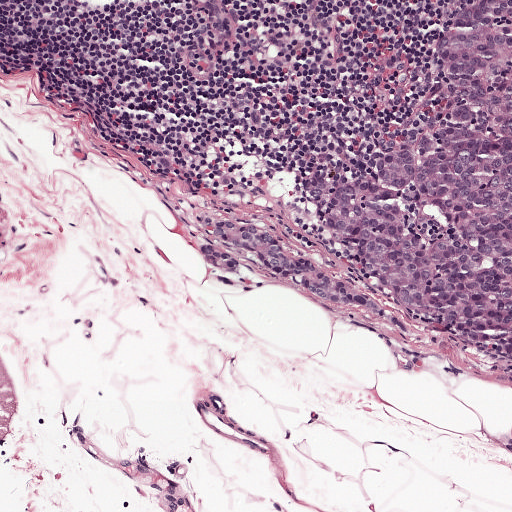
Lymph node section stained with H&E, from a whole-slide image of a breast-cancer sentinel node. Magnification about 10×, about 0.5 mm across the frame.
Metastatic tumour outline, simplified to 19 points and listed clockwise in crop pixels (x, y): (468, 0), (511, 0), (511, 381), (469, 345), (429, 328), (388, 327), (278, 278), (227, 274), (202, 261), (190, 218), (206, 206), (242, 210), (330, 268), (344, 256), (319, 210), (326, 185), (396, 146), (434, 106), (440, 22).
About 20% of this field is tumour.